Lymph node section stained with H&E, from a whole-slide image of a breast-cancer sentinel node. Magnification about 5×, about 0.93 mm across the frame.
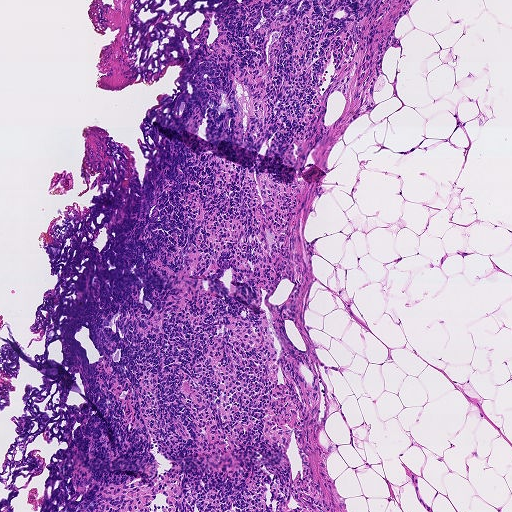
Question: Does this lymph node field contain metastatic tumour?
Answer: No: no metastatic tumour is outlined anywhere in this field.